Question: 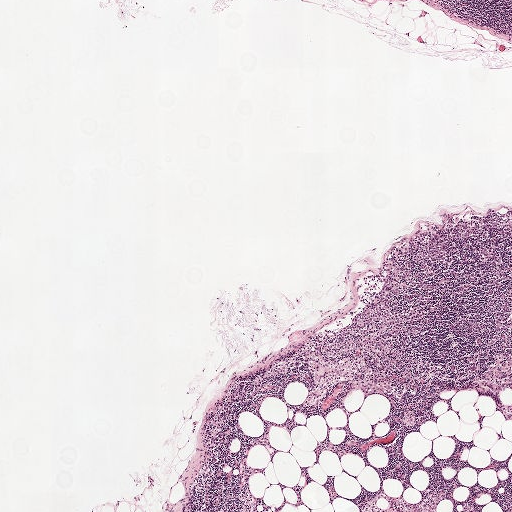
H&E-stained section of a sentinel lymph node (breast cancer), from a whole-slide image, viewed at about 2.5×: the field is about 2.0 mm across.
Roughly what share of this field is metastatic tumour?

Choices:
 (A) about 25% to 45%
 (B) none: no tumour is outlined
 (C) about 10% to 20%
 (D) about 5% or less
 (E) about 50% or more

Answer: (D) about 5% or less
About 5% of the field is tumour.
One metastatic tumour region; its boundary, reduced to 22 corners and listed clockwise: (458, 219), (478, 221), (480, 235), (450, 248), (446, 265), (436, 272), (439, 292), (433, 299), (431, 320), (407, 346), (406, 364), (401, 375), (387, 374), (360, 357), (317, 356), (311, 351), (311, 343), (332, 336), (358, 312), (376, 289), (386, 260), (407, 231).